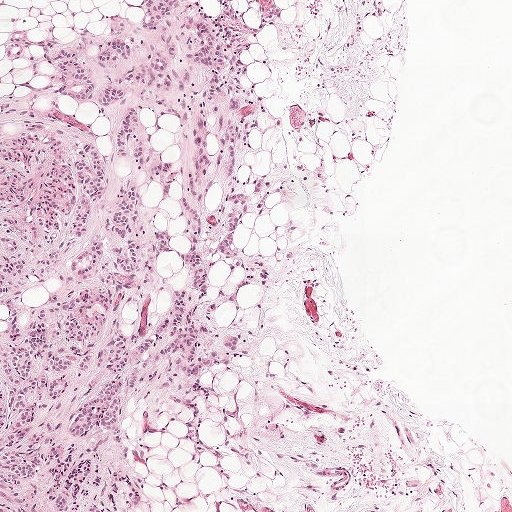
A 1-mm field of an H&E-stained sentinel lymph node from a breast-cancer patient (whole-slide image), shown at about 5×.
Tumour region outline (a closed clockwise path, crop pixels): (131, 0), (188, 0), (230, 30), (268, 120), (235, 184), (257, 206), (233, 228), (244, 269), (208, 272), (237, 286), (215, 320), (240, 354), (205, 376), (203, 419), (146, 397), (124, 421), (157, 511), (0, 511), (0, 106), (31, 71), (2, 45), (73, 42).
About 40% of the image area is annotated as tumour.